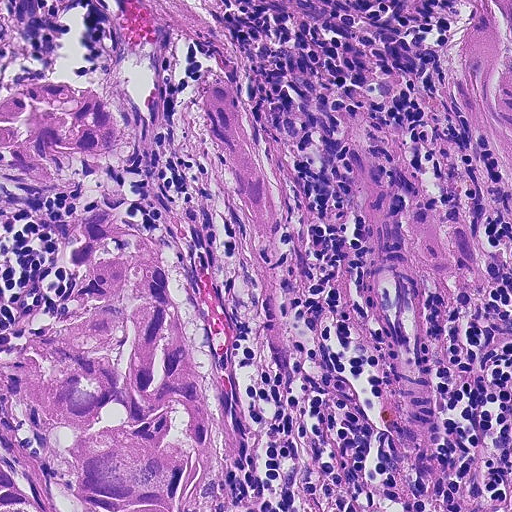
Lymph node section stained with H&E, from a whole-slide image of a breast-cancer sentinel node. Magnification about 20×, about 0.23 mm across the frame.
Question: Does this lymph node field contain metastatic tumour?
Answer: Yes.
Four metastatic tumour regions, each outlined as a closed clockwise path in crop pixels (x, y), largest first: region 1: (0, 0), (245, 0), (266, 53), (327, 511), (287, 511), (289, 414), (240, 298), (176, 82), (182, 225), (246, 511), (0, 511); region 2: (350, 100), (396, 115), (484, 221), (511, 241), (511, 267), (459, 318), (442, 356), (438, 440), (420, 480), (390, 511), (380, 365), (344, 232); region 3: (437, 0), (511, 0), (511, 212), (439, 88), (457, 49), (452, 4); region 4: (511, 488), (511, 511), (496, 511), (500, 508).
Tumour covers about 70% of the frame.